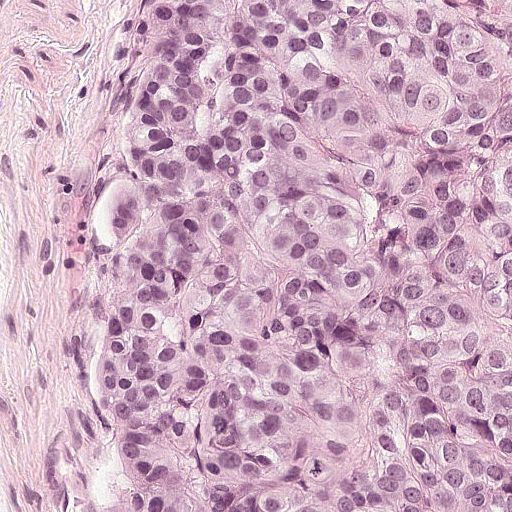
H&E-stained section of a sentinel lymph node (breast cancer), from a whole-slide image, viewed at about 20×: the field is about 0.25 mm across.
The outlined metastatic tumour's edge, as a closed clockwise path of 9 points: (511, 0), (511, 511), (93, 511), (114, 453), (108, 412), (88, 381), (111, 272), (103, 170), (162, 2).
The annotated tumour makes up about 80% of the crop.